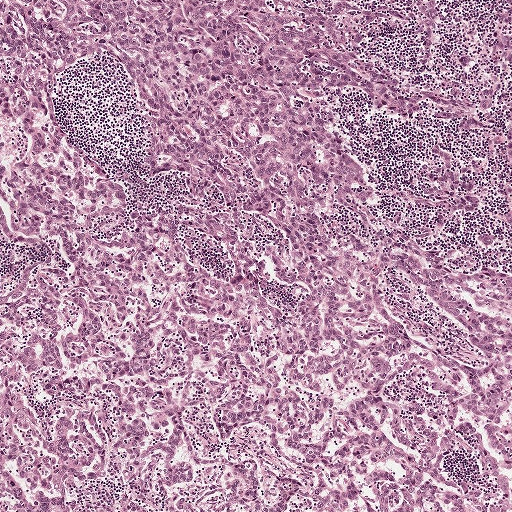
Lymph node section stained with H&E, from a whole-slide image of a breast-cancer sentinel node. Magnification about 5×, about 1 mm across the frame.
Metastatic tumour is annotated in this field.
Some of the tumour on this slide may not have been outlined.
Boundaries of two metastatic tumour regions, simplified and listed clockwise, largest first: region 1: (401, 230), (511, 269), (494, 419), (439, 369), (510, 506), (198, 511), (202, 486), (240, 457), (269, 504), (308, 482), (248, 430), (219, 444), (182, 326), (212, 274), (255, 280), (296, 311), (302, 295), (270, 248), (310, 263); region 2: (0, 0), (366, 0), (392, 19), (375, 51), (415, 85), (439, 129), (333, 96), (369, 207), (322, 225), (314, 256), (295, 255), (149, 173), (128, 93), (103, 55), (78, 58), (59, 76), (1, 34).
The annotated tumour makes up about 50% of the crop.